A 0.5-mm field of an H&E-stained sentinel lymph node from a breast-cancer patient (whole-slide image), shown at about 10×.
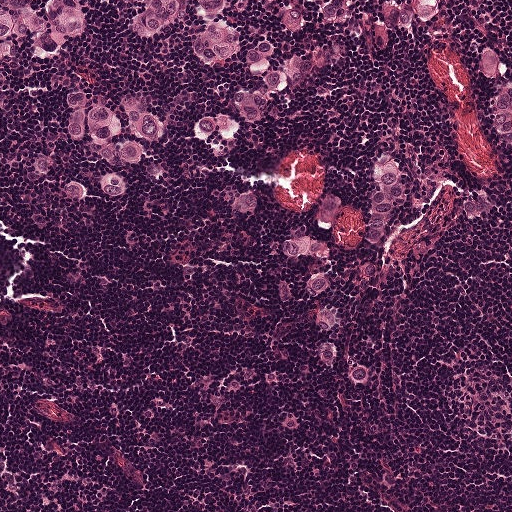
Three metastatic tumour regions, each outlined as a closed clockwise path in crop pixels (x, y), largest first: region 1: (0, 0), (511, 0), (511, 150), (481, 143), (448, 62), (414, 38), (386, 41), (312, 78), (264, 122), (238, 114), (214, 76), (202, 98), (140, 34), (112, 34), (52, 71), (0, 68); region 2: (376, 145), (402, 150), (402, 200), (372, 252), (358, 290), (358, 358), (371, 378), (354, 389), (340, 388), (331, 379), (305, 322), (300, 285), (279, 257), (281, 238), (310, 217), (327, 194), (364, 183), (364, 161); region 3: (72, 86), (124, 86), (150, 95), (170, 122), (192, 119), (200, 108), (221, 107), (236, 120), (236, 142), (227, 152), (214, 152), (171, 142), (150, 167), (146, 181), (134, 195), (104, 194), (90, 182), (74, 149), (60, 136), (67, 93).
About 25% of the image area is annotated as tumour.